This is a crop of a whole-slide image: an H&E-stained breast-cancer sentinel lymph node section at roughly 20× magnification (the crop spans about 0.25 mm).
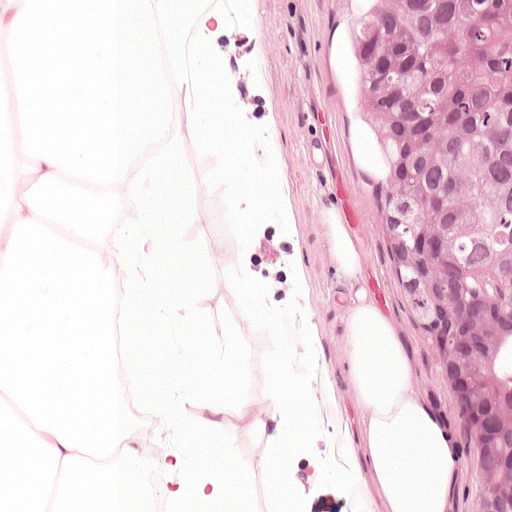
Metastatic tumour outline, simplified to 6 points and listed clockwise in crop pixels (x, y): (511, 0), (511, 511), (473, 511), (422, 371), (351, 232), (309, 4).
Tumour covers about 25% of the frame.